H&E-stained section of a sentinel lymph node (breast cancer), from a whole-slide image, viewed at about 10×: the field is about 0.46 mm across.
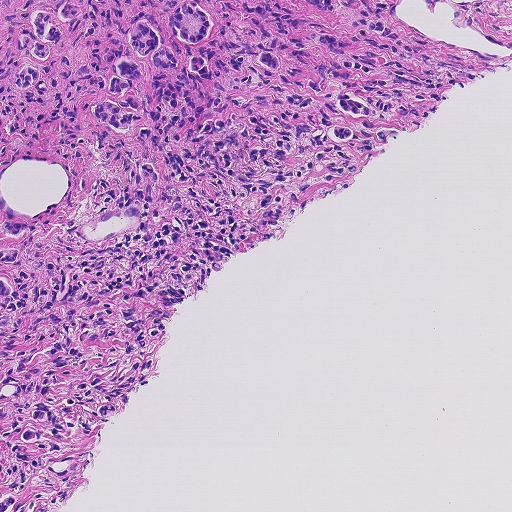
The outlined metastatic tumour's edge, as a closed clockwise path of 14 points: (0, 0), (511, 0), (511, 62), (456, 84), (429, 120), (386, 139), (350, 187), (228, 260), (170, 312), (159, 377), (100, 426), (92, 472), (57, 511), (0, 511).
The annotated tumour makes up about 55% of the crop.